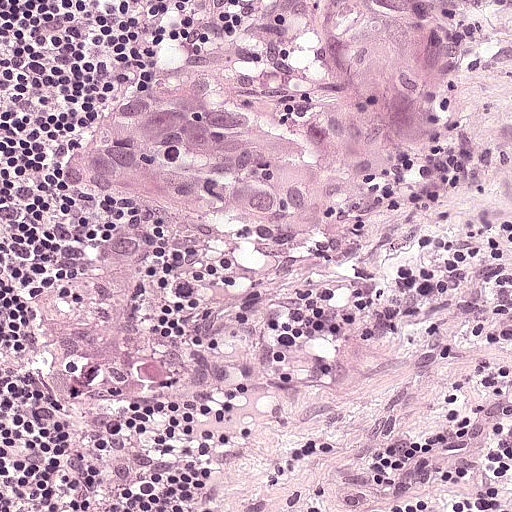
This is a crop of a whole-slide image: an H&E-stained breast-cancer sentinel lymph node section at roughly 20× magnification (the crop spans about 0.25 mm).
Question: Show where the tumour is in this image.
Answer: The outlined metastatic tumour's edge, as a closed clockwise path of 20 points: (186, 0), (468, 0), (457, 132), (370, 188), (296, 303), (250, 450), (176, 500), (185, 491), (152, 498), (98, 490), (72, 469), (60, 440), (62, 369), (38, 338), (35, 296), (60, 214), (102, 184), (98, 167), (74, 156), (79, 128).
About 50% of the image area is annotated as tumour.